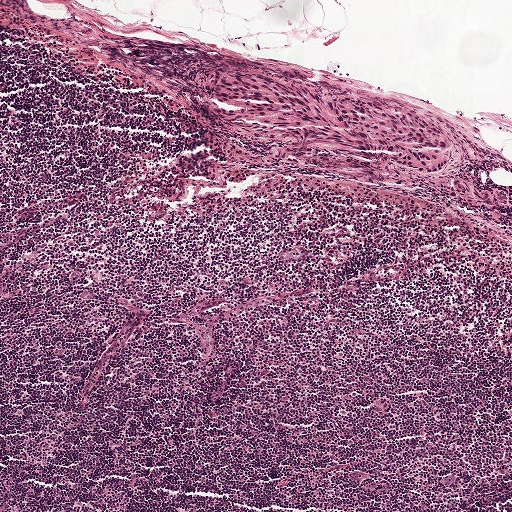
Lymph node section stained with H&E, from a whole-slide image of a breast-cancer sentinel node. Magnification about 5×, about 1 mm across the frame.
Tumour region outline (a closed clockwise path, crop pixels): (202, 56), (280, 56), (356, 90), (374, 90), (416, 109), (445, 137), (440, 171), (413, 181), (391, 181), (342, 177), (290, 162), (248, 138), (210, 104), (191, 62).
The annotated tumour makes up about 5% of the crop.